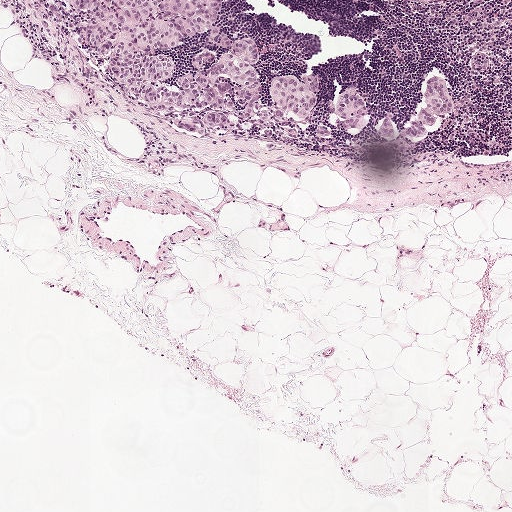
A 1-mm field of an H&E-stained sentinel lymph node from a breast-cancer patient (whole-slide image), shown at about 5×.
Seven metastatic tumour regions, each outlined as a closed clockwise path in crop pixels (x, y), largest first: region 1: (69, 0), (229, 0), (218, 20), (230, 47), (212, 44), (208, 30), (157, 49), (178, 70), (169, 88), (176, 91), (180, 77), (196, 72), (189, 64), (195, 55), (211, 52), (217, 62), (250, 37), (259, 52), (253, 67), (263, 102), (277, 105), (273, 77), (296, 71), (317, 81), (316, 111), (298, 119), (288, 110), (288, 126), (255, 127), (237, 113), (242, 103), (230, 77), (207, 87), (228, 85), (234, 112), (154, 111), (106, 72), (86, 36), (88, 13); region 2: (441, 76), (446, 82), (455, 108), (438, 118), (437, 121), (432, 125), (423, 125), (428, 129), (426, 135), (420, 138), (411, 139), (403, 135), (404, 131), (412, 124), (424, 108), (425, 82), (428, 77); region 3: (351, 88), (360, 92), (363, 96), (365, 105), (365, 124), (350, 129), (345, 128), (341, 122), (347, 119), (330, 112), (326, 105), (329, 98), (338, 100), (342, 91); region 4: (200, 116), (201, 120), (198, 126), (204, 127), (204, 133), (199, 135), (185, 129), (178, 128), (178, 121), (186, 117); region 5: (210, 112), (223, 112), (227, 114), (228, 122), (223, 128), (218, 126), (210, 126), (204, 121); region 6: (386, 112), (393, 112), (394, 114), (391, 121), (391, 127), (393, 132), (393, 137), (382, 137), (376, 134), (376, 133), (383, 124); region 7: (322, 124), (325, 126), (326, 126), (328, 129), (331, 130), (331, 132), (330, 135), (328, 136), (327, 136), (318, 134), (316, 133), (315, 131), (316, 128), (318, 126).
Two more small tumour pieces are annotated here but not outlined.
About 10% of the image area is annotated as tumour.